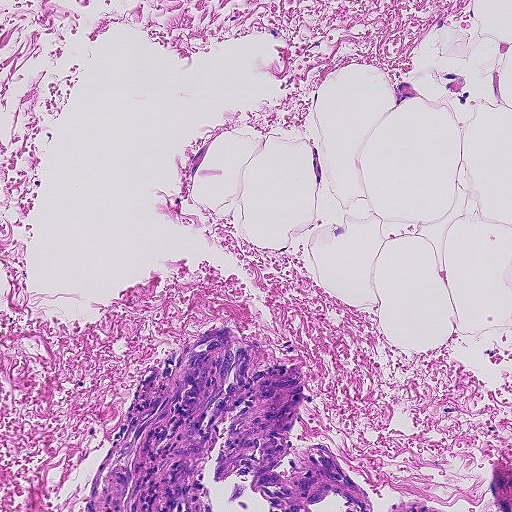
This is a crop of a whole-slide image: an H&E-stained breast-cancer sentinel lymph node section at roughly 10× magnification (the crop spans about 0.46 mm).
Question: Is any metastatic breast cancer visible in this crop?
Answer: No, this field holds no outlined metastasis.